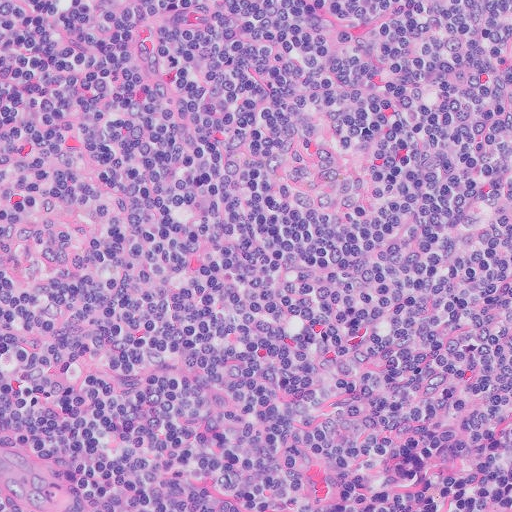
A 0.26-mm field of an H&E-stained sentinel lymph node from a breast-cancer patient (whole-slide image), shown at about 20×.